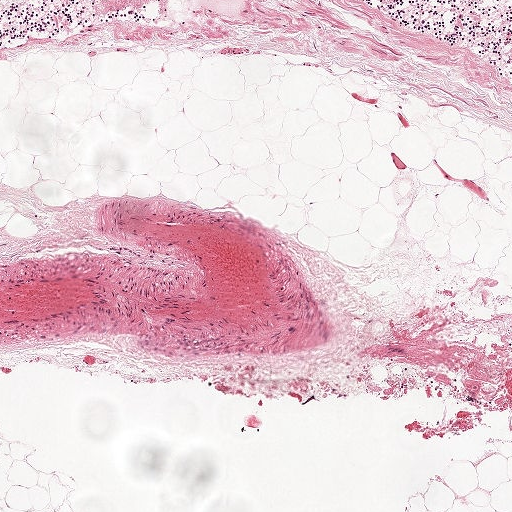
This is a crop of a whole-slide image: an H&E-stained breast-cancer sentinel lymph node section at roughly 5× magnification (the crop spans about 1 mm).